Lymph node section stained with H&E, from a whole-slide image of a breast-cancer sentinel node. Magnification about 2.5×, about 2.0 mm across the frame.
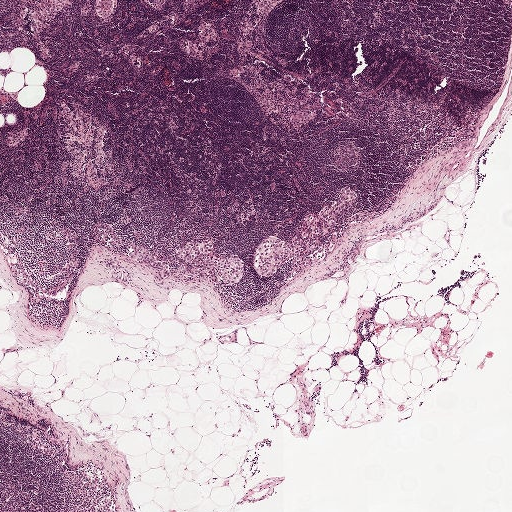
Question: Which parts of this field are metastatic tumour?
Answer: Boundaries of three metastatic tumour regions, simplified and listed clockwise, largest first: region 1: (345, 184), (352, 185), (358, 190), (358, 197), (336, 224), (323, 233), (315, 252), (316, 259), (302, 272), (292, 272), (293, 264), (290, 258), (269, 277), (262, 277), (255, 274), (253, 261), (262, 238), (272, 234), (285, 241), (294, 238), (305, 215), (320, 211), (338, 197); region 2: (192, 238), (203, 238), (215, 242), (218, 255), (234, 254), (243, 259), (243, 273), (236, 285), (229, 286), (223, 284), (218, 286), (213, 286), (205, 270), (190, 283), (185, 284), (181, 281), (178, 274), (177, 251); region 3: (143, 244), (158, 254), (171, 254), (171, 259), (167, 261), (171, 268), (171, 276), (160, 277), (152, 268), (129, 257), (127, 254), (129, 250).
Tumour covers under 5% of the frame.